This is a crop of a whole-slide image: an H&E-stained breast-cancer sentinel lymph node section at roughly 20× magnification (the crop spans about 0.23 mm).
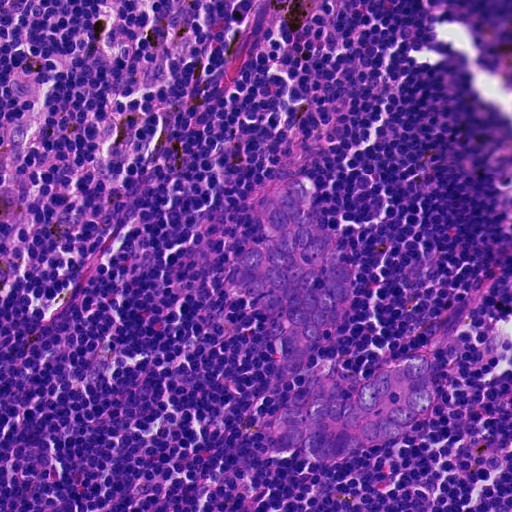
The outlined metastatic tumour's edge, as a closed clockwise path of 22 points: (290, 178), (310, 180), (355, 270), (354, 291), (312, 358), (350, 370), (352, 390), (422, 350), (434, 370), (432, 410), (345, 458), (287, 453), (272, 418), (320, 379), (302, 367), (286, 376), (262, 316), (228, 290), (226, 268), (256, 240), (267, 224), (260, 205).
The annotated tumour makes up about 10% of the crop.